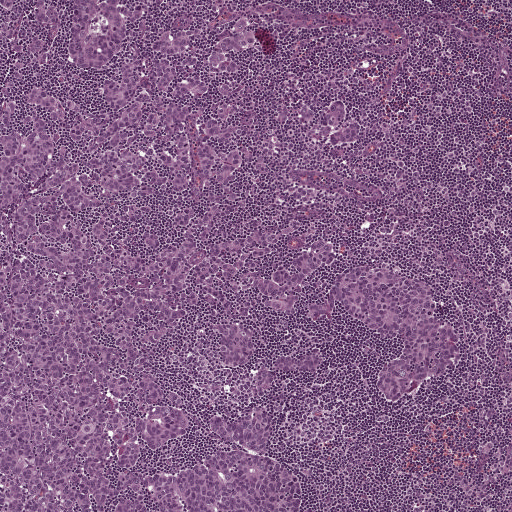
A 1-mm field of an H&E-stained sentinel lymph node from a breast-cancer patient (whole-slide image), shown at about 5×.
Tumour region outline (a closed clockwise path, crop pixels): (0, 0), (274, 0), (222, 84), (248, 112), (334, 98), (358, 115), (348, 144), (242, 127), (309, 195), (251, 191), (233, 229), (300, 221), (273, 261), (324, 237), (334, 272), (426, 282), (459, 331), (450, 373), (396, 414), (373, 381), (398, 338), (339, 313), (265, 315), (258, 351), (222, 371), (208, 312), (156, 347), (188, 435), (137, 469), (222, 447), (215, 410), (247, 417), (269, 353), (312, 342), (327, 369), (258, 398), (318, 510), (0, 511).
About 55% of the image area is annotated as tumour.